Image:
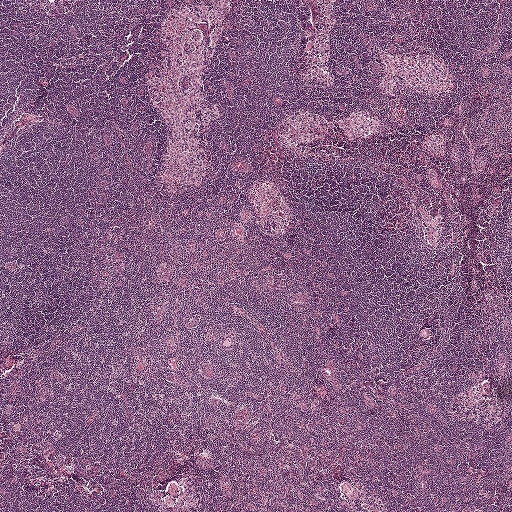
This is a crop of a whole-slide image: an H&E-stained breast-cancer sentinel lymph node section at roughly 2.5× magnification (the crop spans about 2.0 mm).
Question:
Does this lymph node field contain metastatic tumour?
Answer:
No, this field holds no outlined metastasis.